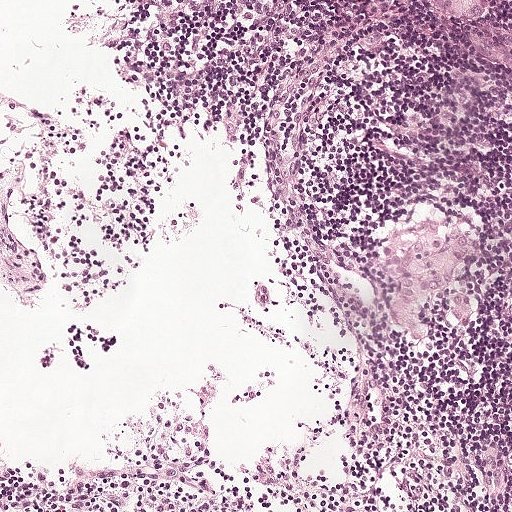
A 0.5-mm field of an H&E-stained sentinel lymph node from a breast-cancer patient (whole-slide image), shown at about 10×.
Boundaries of two metastatic tumour regions, simplified and listed clockwise, largest first: region 1: (417, 214), (460, 227), (480, 250), (478, 262), (460, 266), (462, 301), (470, 311), (466, 322), (454, 324), (441, 319), (436, 293), (427, 292), (423, 294), (423, 331), (414, 342), (398, 339), (382, 327), (377, 319), (378, 266), (364, 256), (362, 250), (368, 237); region 2: (420, 0), (482, 0), (482, 10), (478, 21), (468, 26), (449, 24), (437, 16).
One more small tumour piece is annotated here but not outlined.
The annotated tumour makes up about 5% of the crop.